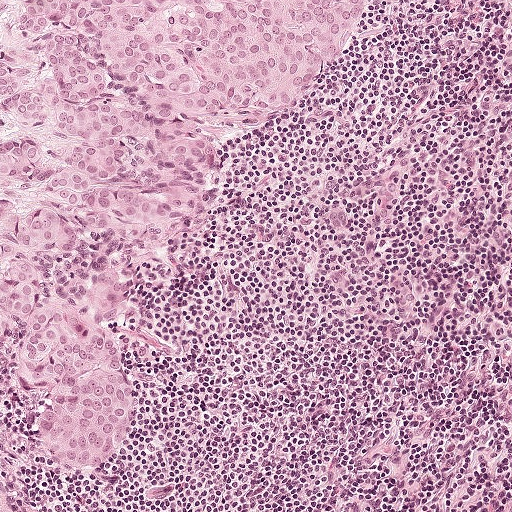
Lymph node section stained with H&E, from a whole-slide image of a breast-cancer sentinel node. Magnification about 10×, about 0.5 mm across the frame.
Tumour region outline (a closed clockwise path, crop pixels): (0, 0), (370, 0), (337, 84), (239, 150), (180, 271), (160, 288), (139, 285), (120, 336), (133, 426), (118, 465), (92, 482), (28, 470), (19, 504), (0, 511).
About 40% of this field is tumour.